Lymph node section stained with H&E, from a whole-slide image of a breast-cancer sentinel node. Magnification about 20×, about 0.23 mm across the frame.
Image:
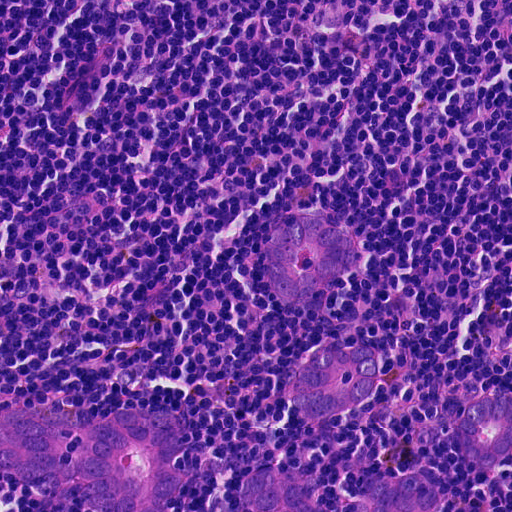
Question:
Show where the tumour is in this image.
Answer:
Boundaries of six metastatic tumour regions, simplified and listed clockwise, largest first: region 1: (38, 405), (84, 422), (106, 420), (122, 408), (144, 407), (164, 409), (181, 420), (186, 442), (168, 511), (104, 511), (83, 506), (66, 492), (46, 498), (27, 490), (0, 465), (0, 413); region 2: (300, 211), (338, 218), (352, 232), (358, 251), (352, 270), (339, 285), (301, 302), (280, 300), (262, 270), (260, 250), (266, 232), (281, 220); region 3: (347, 340), (368, 344), (382, 358), (383, 378), (373, 397), (337, 418), (317, 418), (300, 410), (286, 394), (288, 372), (311, 354), (328, 346); region 4: (489, 389), (511, 399), (511, 451), (480, 470), (464, 459), (456, 442), (456, 422), (470, 399); region 5: (276, 466), (315, 476), (312, 495), (314, 511), (255, 511), (248, 509), (238, 491), (244, 472); region 6: (404, 474), (423, 474), (438, 486), (439, 506), (436, 511), (363, 511), (363, 489).
Tumour covers about 15% of the frame.